Question: 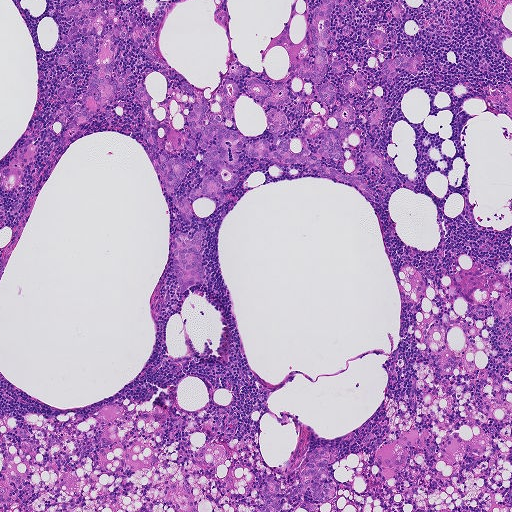
This is a crop of a whole-slide image: an H&E-stained breast-cancer sentinel lymph node section at roughly 5× magnification (the crop spans about 0.93 mm).
Roughly what share of this field is metastatic tumour?

Choices:
 (A) about 25% to 45%
 (B) about 5% or less
 (C) none: no tumour is outlined
 (D) about 10% to 20%
 (E) about 50% or more

Answer: (D) about 10% to 20%
Boundaries of five metastatic tumour regions, simplified and listed clockwise, largest first: region 1: (325, 444), (332, 456), (322, 481), (330, 481), (336, 493), (323, 504), (316, 502), (310, 489), (302, 498), (316, 504), (321, 510), (307, 511), (300, 508), (294, 511), (255, 511), (263, 505), (261, 486), (267, 475), (272, 473), (277, 476), (282, 493), (294, 488), (312, 449); region 2: (420, 53), (422, 57), (416, 76), (399, 68), (395, 70), (395, 81), (391, 84), (386, 84), (382, 81), (380, 70), (384, 61); region 3: (186, 475), (194, 492), (199, 511), (182, 511), (184, 508), (185, 502), (185, 496), (183, 490), (183, 478); region 4: (379, 30), (384, 32), (386, 36), (386, 42), (384, 46), (379, 49), (374, 49), (369, 46), (368, 41), (369, 36), (372, 32); region 5: (389, 0), (395, 0), (395, 2), (403, 8), (403, 14), (400, 17), (395, 17), (391, 14).
One more annotated tumour region covers about 10% of the frame and lies mostly in its top half.
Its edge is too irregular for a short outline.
About 10% of the field is tumour.